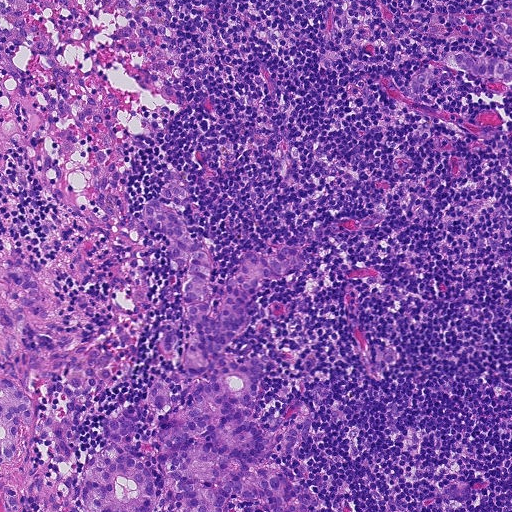
This is a crop of a whole-slide image: an H&E-stained breast-cancer sentinel lymph node section at roughly 10× magnification (the crop spans about 0.46 mm).
Question: Describe where the metastatic carcinoma lies in this crop.
Answer: Three metastatic tumour regions, each outlined as a closed clockwise path in crop pixels (x, y), largest first: region 1: (169, 179), (188, 185), (178, 210), (219, 285), (254, 248), (291, 240), (315, 261), (252, 293), (261, 310), (225, 350), (272, 355), (253, 416), (268, 428), (315, 413), (306, 453), (271, 452), (266, 465), (325, 511), (236, 498), (224, 511), (88, 511), (78, 468), (108, 440), (102, 414), (131, 405), (161, 490), (154, 436), (169, 411), (147, 398), (183, 352), (183, 334), (164, 355), (162, 332), (185, 326), (182, 286), (142, 209); region 2: (26, 265), (58, 295), (63, 314), (48, 329), (28, 332), (24, 321), (20, 336), (30, 355), (89, 342), (132, 363), (127, 376), (90, 390), (68, 389), (52, 376), (42, 381), (30, 376), (27, 392), (38, 409), (32, 429), (22, 426), (22, 450), (16, 462), (0, 466), (0, 267); region 3: (47, 468), (42, 492), (54, 490), (65, 506), (65, 511), (0, 511), (0, 482), (10, 480), (21, 488).
The annotated tumour makes up about 20% of the crop.